Image:
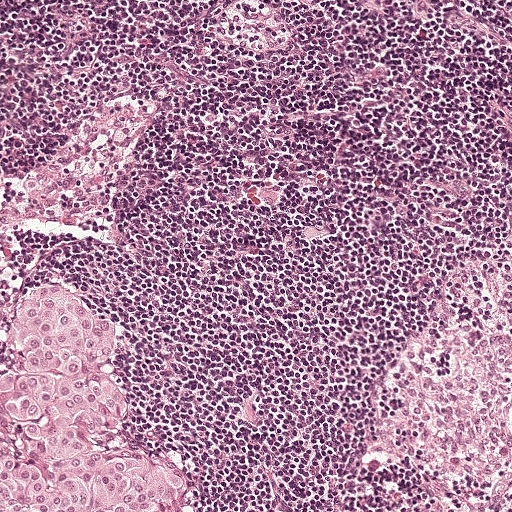
H&E-stained section of a sentinel lymph node (breast cancer), from a whole-slide image, viewed at about 10×: the field is about 0.5 mm across.
Question:
Trace the edge of each tumour region in this crop, as (x, y) pixel points.
Answer:
Metastatic tumour outline, simplified to 14 points and listed clockwise in crop pixels (x, y): (56, 281), (109, 316), (110, 330), (96, 361), (118, 397), (118, 413), (100, 438), (162, 455), (178, 482), (165, 511), (0, 511), (0, 320), (8, 300), (34, 284).
About 10% of the image area is annotated as tumour.

Image:
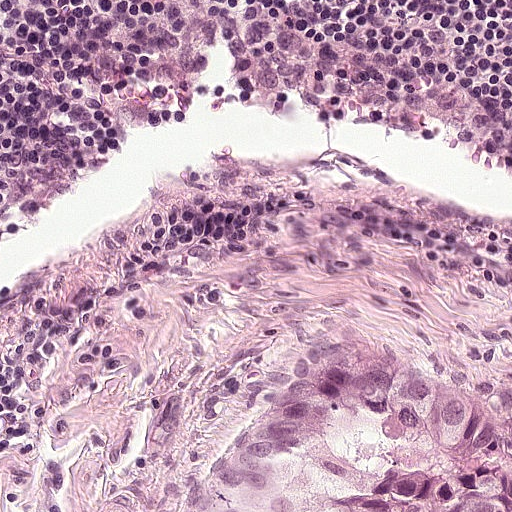
H&E-stained section of a sentinel lymph node (breast cancer), from a whole-slide image, viewed at about 20×: the field is about 0.25 mm across.
Question:
Trace the edge of each tumour region in this crop, as (x, y) pixel points.
Answer:
Tumour region outline (a closed clockwise path, crop pixels): (360, 352), (435, 384), (460, 416), (498, 434), (511, 470), (511, 511), (208, 511), (235, 484), (280, 394).
About 10% of this field is tumour.

Image:
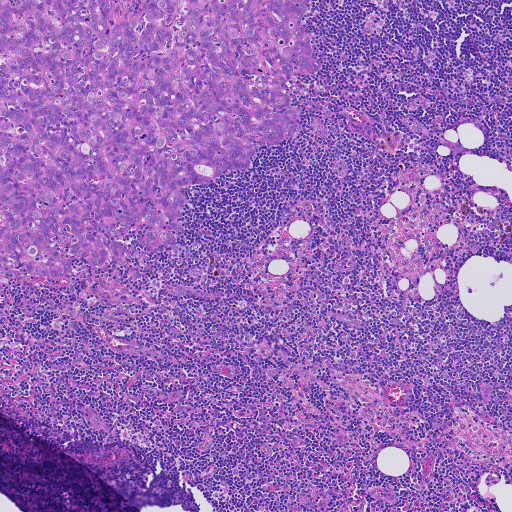
H&E-stained section of a sentinel lymph node (breast cancer), from a whole-slide image, viewed at about 5×: the field is about 0.93 mm across.
Question:
Trace the edge of each tumour region in this crop, as (x, y) pixel points.
Answer:
Tumour region outline (a closed clockwise path, crop pixels): (0, 0), (309, 0), (301, 22), (321, 65), (287, 83), (296, 135), (252, 144), (241, 172), (181, 186), (186, 231), (171, 244), (146, 247), (144, 223), (112, 236), (126, 246), (122, 256), (93, 268), (78, 256), (68, 279), (0, 274).
About 25% of the image area is annotated as tumour.

Image:
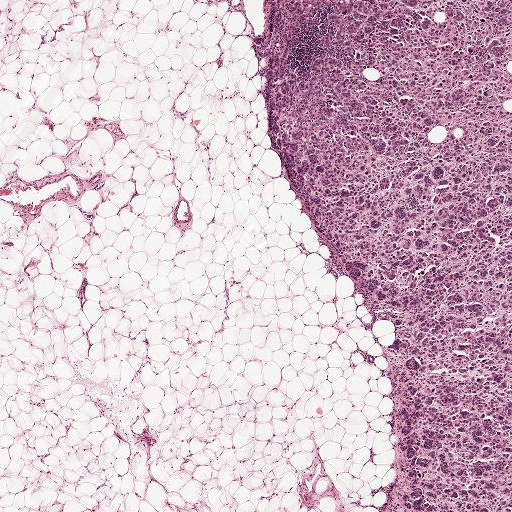
H&E-stained section of a sentinel lymph node (breast cancer), from a whole-slide image, viewed at about 2.5×: the field is about 2.0 mm across.
Question:
Trace the edge of each tumour region in this crop, as (x, y) pixel points.
Answer:
One metastatic tumour region; its boundary, reduced to 11 corners and listed clockwise: (511, 0), (511, 511), (397, 511), (407, 385), (396, 331), (325, 243), (279, 153), (267, 53), (252, 43), (266, 32), (267, 1).
About 35% of the image area is annotated as tumour.